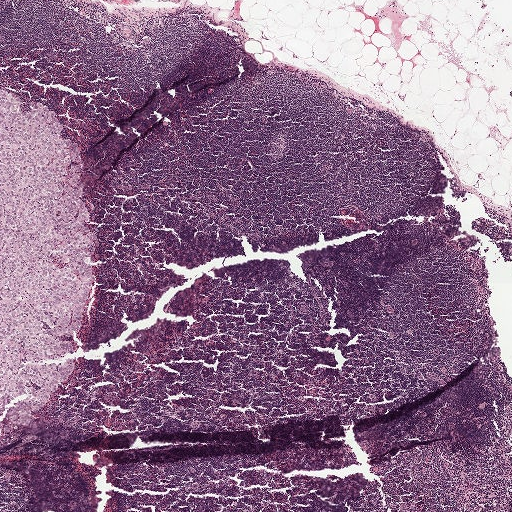
Lymph node section stained with H&E, from a whole-slide image of a breast-cancer sentinel node. Magnification about 2.5×, about 2.0 mm across the frame.
Tumour region outline (a closed clockwise path, crop pixels): (0, 88), (22, 99), (25, 112), (32, 101), (45, 105), (61, 138), (78, 144), (68, 211), (88, 207), (97, 235), (83, 259), (95, 278), (81, 326), (62, 337), (71, 353), (37, 363), (69, 363), (70, 374), (39, 408), (25, 394), (0, 413).
About 10% of the image area is annotated as tumour.